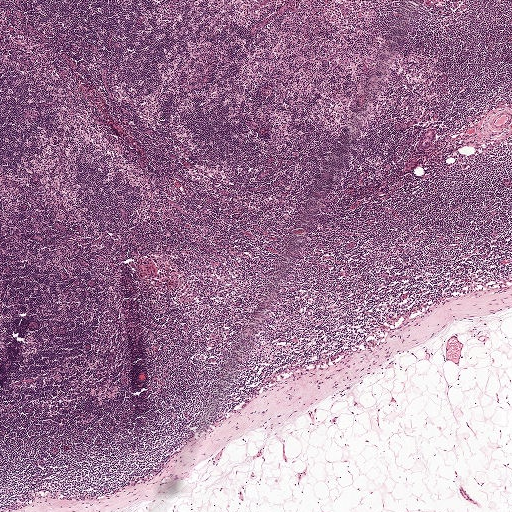
This is a crop of a whole-slide image: an H&E-stained breast-cancer sentinel lymph node section at roughly 2.5× magnification (the crop spans about 2.0 mm).
Metastatic tumour outline, simplified to 8 points and listed clockwise in crop pixels (x, y): (428, 129), (435, 129), (436, 137), (430, 148), (421, 149), (419, 148), (418, 144), (421, 136).
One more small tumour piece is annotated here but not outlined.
Under 5% of the image area is annotated as tumour.